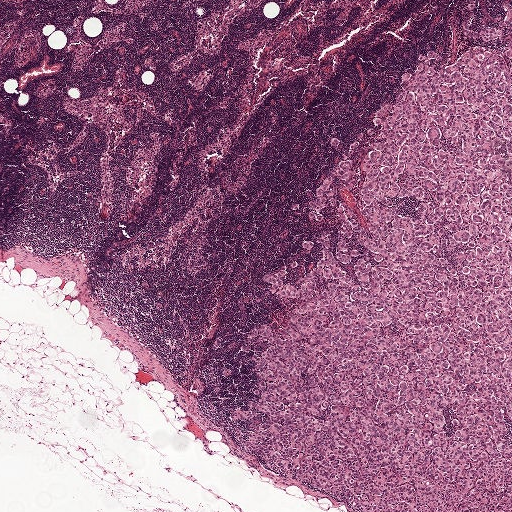
H&E-stained section of a sentinel lymph node (breast cancer), from a whole-slide image, viewed at about 2.5×: the field is about 2.0 mm across.
One metastatic tumour region; its boundary, reduced to 23 corners and listed clockwise: (511, 0), (511, 511), (361, 511), (264, 472), (230, 435), (230, 412), (256, 398), (243, 332), (281, 319), (259, 277), (301, 256), (309, 200), (333, 162), (317, 146), (336, 138), (361, 149), (368, 117), (395, 96), (412, 61), (457, 49), (456, 6), (476, 2), (486, 24).
About 40% of this field is tumour.